Lymph node section stained with H&E, from a whole-slide image of a breast-cancer sentinel node. Magnification about 10×, about 0.5 mm across the frame.
Image:
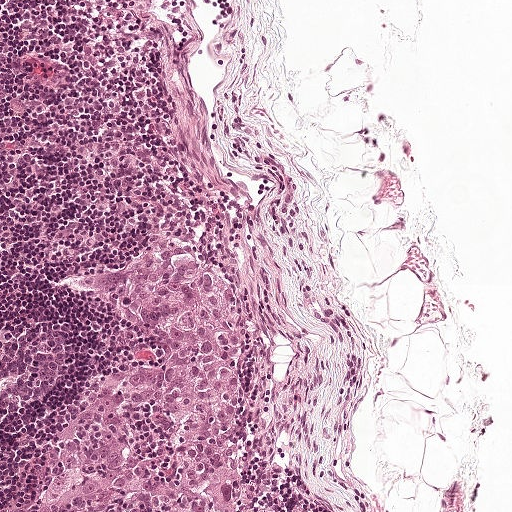
Question:
Does this lymph node field contain metastatic tumour?
Answer:
Yes.
The outlined metastatic tumour's edge, as a closed clockwise path of 16 points: (158, 243), (207, 254), (246, 297), (247, 470), (255, 506), (153, 511), (128, 494), (105, 511), (19, 511), (63, 462), (65, 440), (90, 393), (120, 372), (165, 361), (145, 324), (79, 281).
About 15% of this field is tumour.